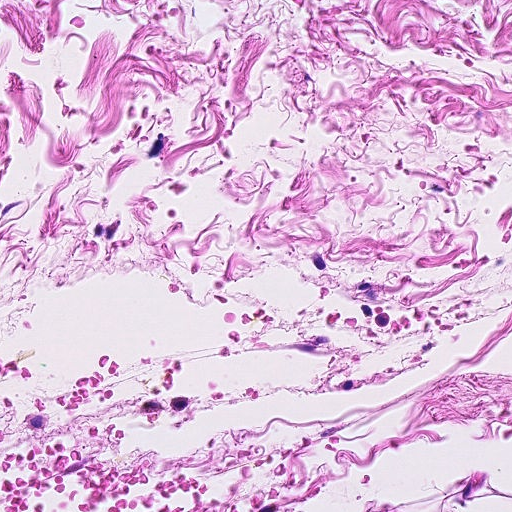
This is a crop of a whole-slide image: an H&E-stained breast-cancer sentinel lymph node section at roughly 20× magnification (the crop spans about 0.23 mm).